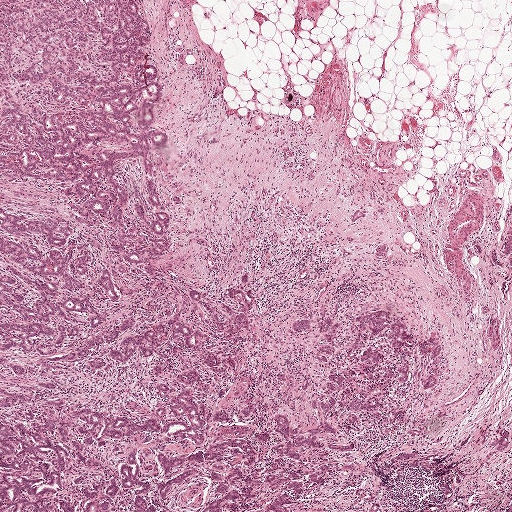
H&E-stained section of a sentinel lymph node (breast cancer), from a whole-slide image, viewed at about 2.5×: the field is about 2.0 mm across.
Boundaries of six metastatic tumour regions, simplified and listed clockwise, largest first: region 1: (0, 0), (148, 8), (174, 141), (162, 184), (176, 240), (156, 285), (111, 320), (146, 330), (196, 286), (253, 272), (262, 296), (231, 404), (284, 414), (303, 432), (325, 372), (294, 320), (386, 311), (445, 338), (433, 397), (376, 425), (343, 476), (294, 507), (0, 511); region 2: (505, 429), (508, 430), (509, 433), (510, 442), (507, 448), (503, 451), (498, 451), (496, 448), (489, 446), (489, 444), (502, 433); region 3: (510, 241), (511, 242), (511, 252), (511, 255), (511, 273), (509, 270), (510, 263), (508, 259), (501, 254), (500, 252), (500, 247), (502, 245), (508, 242); region 4: (359, 209), (364, 212), (366, 214), (366, 217), (366, 219), (363, 219), (358, 222), (352, 223), (351, 223), (351, 219), (354, 212), (356, 210); region 5: (405, 453), (408, 455), (414, 455), (418, 456), (418, 458), (415, 462), (413, 462), (406, 462), (403, 461), (397, 461), (394, 460), (395, 459); region 6: (491, 250), (495, 250), (496, 255), (498, 259), (501, 262), (502, 266), (502, 267), (495, 265), (492, 262), (489, 255).
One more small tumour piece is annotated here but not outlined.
Tumour covers about 45% of the frame.